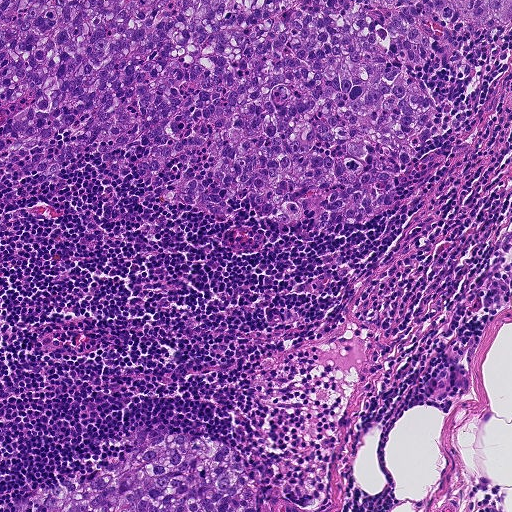
This is a crop of a whole-slide image: an H&E-stained breast-cancer sentinel lymph node section at roughly 10× magnification (the crop spans about 0.46 mm).
Two metastatic tumour regions, each outlined as a closed clockwise path in crop pixels (x, y), largest first: region 1: (0, 0), (511, 0), (511, 20), (482, 33), (449, 14), (434, 21), (432, 59), (398, 64), (430, 89), (439, 125), (380, 215), (308, 239), (255, 215), (218, 219), (167, 195), (186, 158), (134, 179), (83, 159), (7, 190); region 2: (186, 434), (238, 451), (258, 511), (15, 511), (26, 493), (89, 477), (136, 449), (168, 435).
Tumour covers about 40% of the frame.